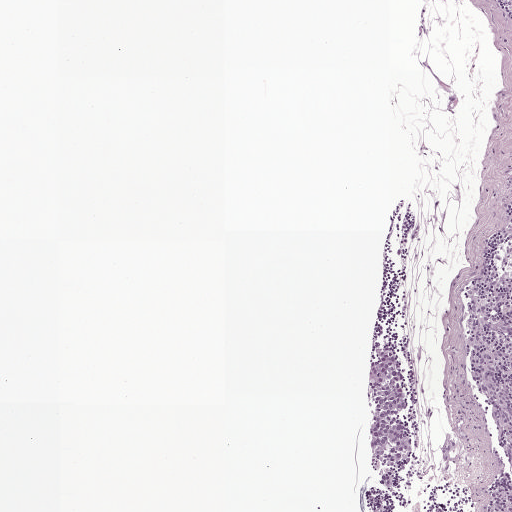
Lymph node section stained with H&E, from a whole-slide image of a breast-cancer sentinel node. Magnification about 5×, about 1 mm across the frame.
Tumour region outline (a closed clockwise path, crop pixels): (384, 344), (394, 349), (401, 362), (404, 385), (408, 394), (407, 405), (398, 411), (409, 442), (409, 453), (395, 471), (394, 482), (386, 489), (372, 457), (367, 433), (372, 410), (366, 377), (367, 366), (377, 360), (375, 350).
Tumour covers under 5% of the frame.